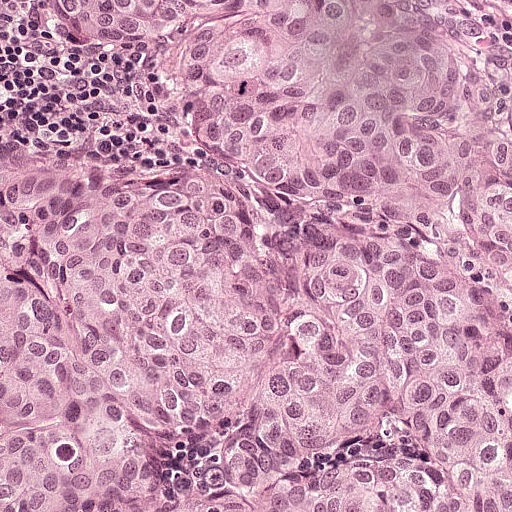
Lymph node section stained with H&E, from a whole-slide image of a breast-cancer sentinel node. Magnification about 20×, about 0.25 mm across the frame.
This field holds annotated metastatic tumour.
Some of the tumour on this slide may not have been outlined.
The outlined metastatic tumour's edge, as a closed clockwise path of 10 points: (0, 0), (511, 0), (511, 511), (0, 511), (0, 152), (38, 134), (109, 132), (152, 86), (148, 57), (9, 32).
The annotated tumour makes up about 95% of the crop.